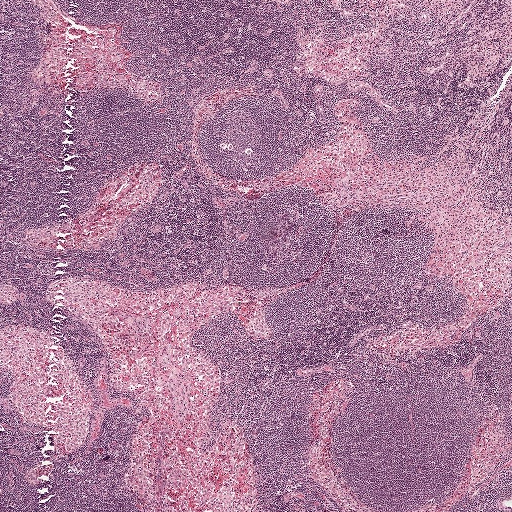
A 2.0-mm field of an H&E-stained sentinel lymph node from a breast-cancer patient (whole-slide image), shown at about 2.5×.
Question: Is any metastatic breast cancer visible in this crop?
Answer: No. No metastatic tumour is outlined in this field.